Question: 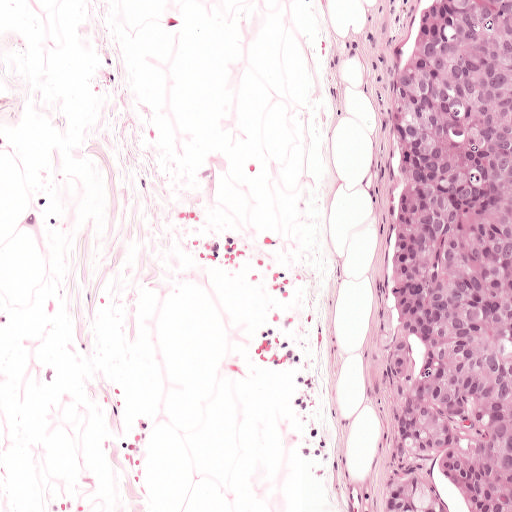
This is a crop of a whole-slide image: an H&E-stained breast-cancer sentinel lymph node section at roughly 10× magnification (the crop spans about 0.5 mm).
Roughly what share of this field is metastatic tumour?

Choices:
 (A) none: no tumour is outlined
 (B) about 5% or less
 (C) about 50% or more
 (D) about 10% to 20%
 (E) about 25% to 45%

Answer: (E) about 25% to 45%
About 25% of the field is tumour.
Metastatic tumour outline, simplified to 7 points and listed clockwise in crop pixels (x, y): (511, 0), (511, 511), (385, 511), (395, 386), (394, 195), (383, 157), (429, 2).